Question: 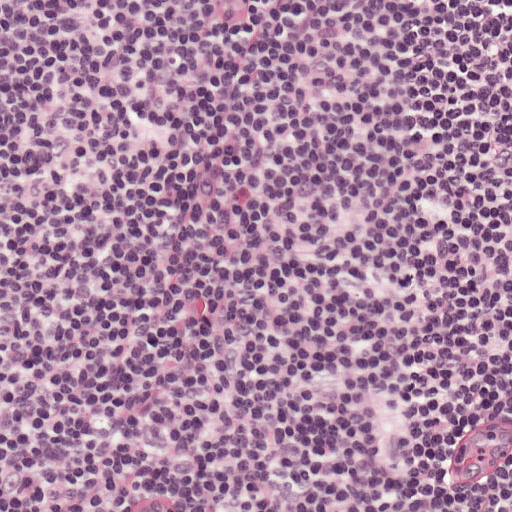
About what magnification does this crop show?

Choices:
 (A) about 10×
 (B) about 20×
 (C) about 2.5×
 (D) about 5×
 (E) about 40×

Answer: (B) about 20×
A 0.25-mm field of an H&E-stained sentinel lymph node from a breast-cancer patient (whole-slide image), shown at about 20×.
Question: 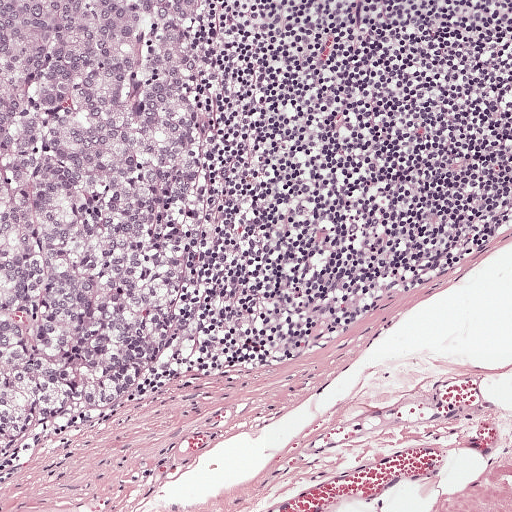
About what magnification does this crop show?

Choices:
 (A) about 2.5×
 (B) about 5×
 (C) about 10×
 (D) about 40×
 (E) about 20×

Answer: (C) about 10×
Lymph node section stained with H&E, from a whole-slide image of a breast-cancer sentinel node. Magnification about 10×, about 0.5 mm across the frame.
The outlined metastatic tumour's edge, as a closed clockwise path of 6 points: (0, 0), (203, 0), (223, 147), (201, 292), (146, 382), (0, 475).
About 30% of this field is tumour.
Question: 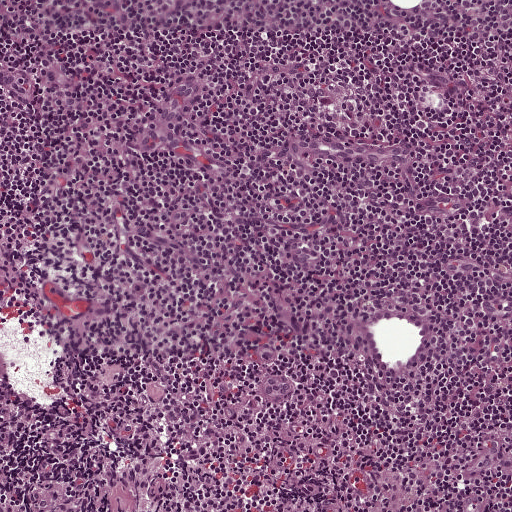
About what magnification does this crop show?

Choices:
 (A) about 10×
 (B) about 2.5×
 (C) about 20×
 (D) about 40×
 (E) about 5×

Answer: (A) about 10×
A 0.5-mm field of an H&E-stained sentinel lymph node from a breast-cancer patient (whole-slide image), shown at about 10×.
Question: 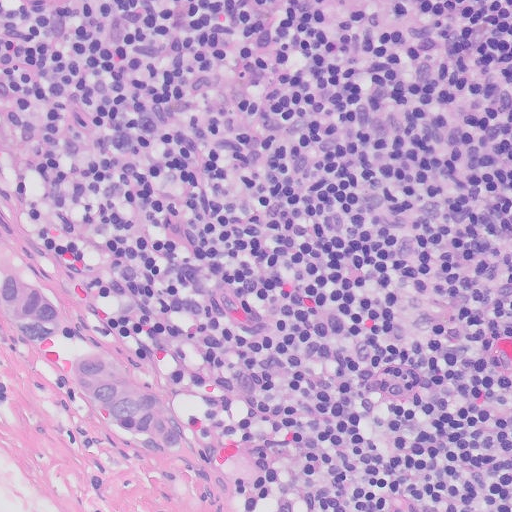
About what magnification does this crop show?

Choices:
 (A) about 20×
 (B) about 5×
 (C) about 40×
 (D) about 10×
 (E) about 2.5×

Answer: (A) about 20×
A 0.26-mm field of an H&E-stained sentinel lymph node from a breast-cancer patient (whole-slide image), shown at about 20×.
Boundaries of two metastatic tumour regions, simplified and listed clockwise, largest first: region 1: (98, 352), (114, 362), (158, 402), (165, 413), (178, 422), (184, 434), (179, 449), (168, 457), (153, 457), (118, 430), (100, 407), (65, 379), (60, 365), (70, 353); region 2: (11, 266), (25, 280), (41, 287), (54, 297), (62, 309), (62, 324), (57, 336), (44, 342), (30, 343), (9, 325), (0, 309), (0, 269).
About 5% of this field is tumour.